This is a crop of a whole-slide image: an H&E-stained breast-cancer sentinel lymph node section at roughly 10× magnification (the crop spans about 0.5 mm).
Image:
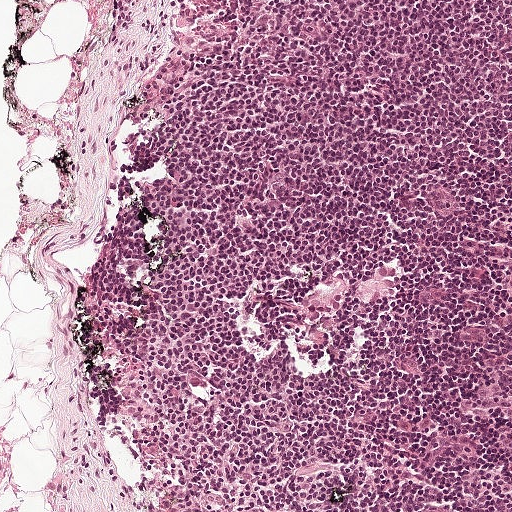
Question:
Where is the metastatic tumour in this field? Give each region's outline as (x, y) pixel points.
Answer:
Boundaries of two metastatic tumour regions, simplified and listed clockwise, largest first: region 1: (325, 275), (345, 275), (350, 279), (350, 285), (339, 311), (331, 316), (320, 317), (300, 306), (300, 298), (303, 288), (316, 286), (325, 281); region 2: (398, 255), (403, 276), (402, 290), (396, 297), (380, 297), (372, 304), (368, 304), (358, 298), (355, 290), (362, 279), (372, 276), (374, 271), (378, 270), (377, 268).
Under 5% of this field is tumour.